H&E-stained section of a sentinel lymph node (breast cancer), from a whole-slide image, viewed at about 2.5×: the field is about 2.0 mm across.
Question: 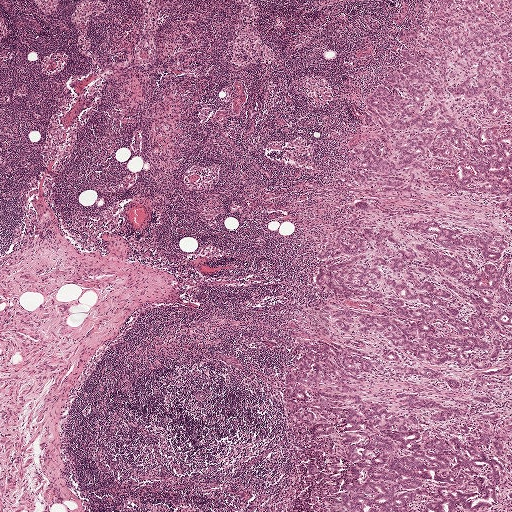
Estimate the proportion of this field that is metastatic tumour.

Choices:
 (A) none: no tumour is outlined
 (B) about 10% to 20%
 (C) about 25% to 45%
 (D) about 50% or more
 (E) about 5% or less

Answer: (C) about 25% to 45%
About 35% of the field is tumour.
The outlined metastatic tumour's edge, as a closed clockwise path of 15 points: (439, 0), (511, 0), (511, 511), (288, 511), (296, 450), (285, 382), (330, 301), (317, 281), (321, 247), (364, 198), (340, 178), (366, 145), (362, 112), (399, 66), (401, 38).